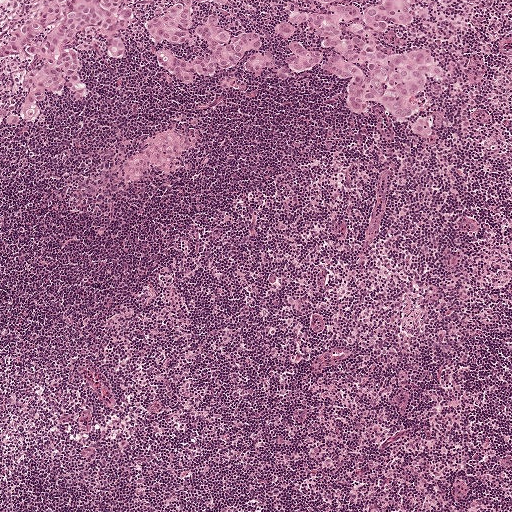
H&E-stained section of a sentinel lymph node (breast cancer), from a whole-slide image, viewed at about 5×: the field is about 1 mm across.
Question: Which parts of this field are metastatic tumour?
Answer: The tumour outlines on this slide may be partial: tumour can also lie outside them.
Outlines of four tumour regions, largest first (closed clockwise paths, crop pixels): region 1: (322, 0), (360, 0), (362, 10), (382, 8), (386, 0), (413, 0), (420, 15), (417, 23), (391, 23), (379, 42), (391, 52), (423, 49), (442, 65), (445, 79), (428, 77), (416, 100), (432, 122), (432, 134), (417, 137), (412, 118), (397, 117), (377, 101), (359, 115), (350, 113), (352, 79), (320, 66), (281, 82), (294, 42), (336, 52), (322, 43), (312, 25), (289, 37), (278, 23), (297, 10), (327, 14); region 2: (31, 0), (139, 0), (134, 28), (124, 35), (129, 59), (108, 57), (101, 45), (88, 48), (84, 57), (88, 86), (82, 102), (74, 102), (64, 84), (52, 95), (50, 118), (20, 128), (0, 123), (0, 79), (16, 66), (1, 60), (0, 52), (26, 20); region 3: (237, 0), (227, 8), (203, 6), (195, 11), (196, 22), (208, 22), (211, 14), (216, 12), (222, 24), (233, 30), (253, 29), (262, 32), (265, 36), (263, 46), (244, 52), (236, 65), (226, 69), (221, 68), (223, 70), (216, 77), (199, 78), (192, 84), (180, 82), (158, 64), (158, 53), (164, 50), (178, 53), (201, 61), (210, 56), (210, 49), (203, 40), (197, 43), (171, 43), (150, 33), (150, 18), (169, 7), (171, 1); region 4: (272, 50), (274, 55), (274, 67), (258, 71), (253, 70), (247, 66), (248, 57), (258, 51), (263, 53).
The annotated tumour makes up about 10% of the crop.